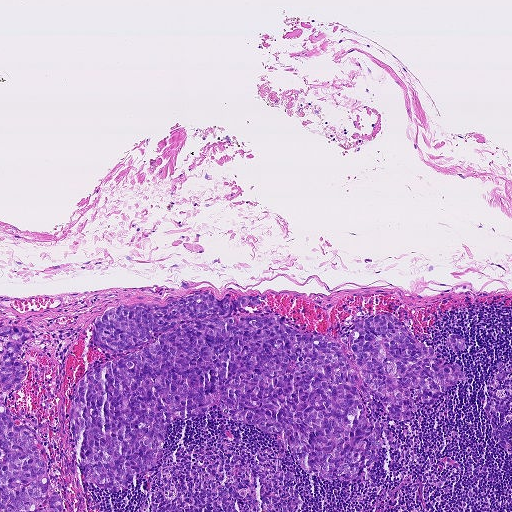
Lymph node section stained with H&E, from a whole-slide image of a breast-cancer sentinel node. Magnification about 5×, about 0.93 mm across the frame.
Question: Which parts of this field are metastatic tumour?
Answer: Boundaries of three metastatic tumour regions, simplified and listed clockwise, largest first: region 1: (259, 294), (232, 314), (272, 315), (350, 353), (354, 322), (393, 315), (466, 378), (406, 423), (369, 401), (393, 443), (356, 475), (304, 470), (282, 437), (216, 398), (173, 418), (160, 462), (108, 491), (68, 416), (80, 378), (145, 344), (93, 342), (116, 307); region 2: (0, 319), (2, 324), (26, 327), (32, 333), (16, 356), (27, 368), (26, 376), (18, 390), (5, 399), (8, 407), (38, 435), (47, 459), (50, 483), (60, 497), (63, 511), (0, 511), (0, 458), (3, 455), (0, 447); region 3: (450, 334), (456, 334), (460, 336), (464, 345), (464, 350), (459, 351), (454, 351), (446, 345), (445, 340).
About 20% of the image area is annotated as tumour.